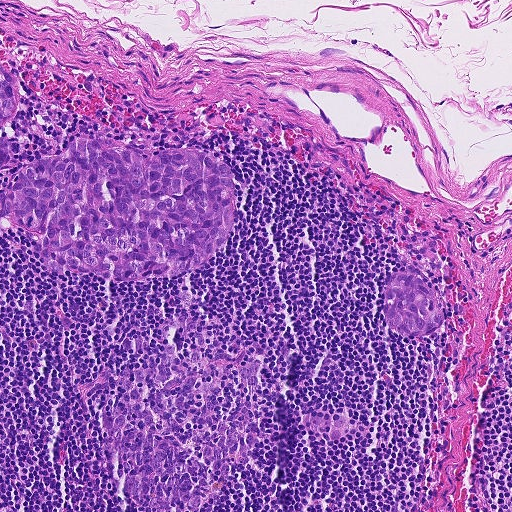
This is a crop of a whole-slide image: an H&E-stained breast-cancer sentinel lymph node section at roughly 10× magnification (the crop spans about 0.46 mm).
Boundaries of four metastatic tumour regions, simplified and listed clockwise, largest first: region 1: (81, 134), (148, 150), (215, 150), (236, 188), (229, 232), (204, 271), (182, 278), (72, 278), (32, 257), (28, 235), (10, 223), (0, 234), (0, 181), (10, 186), (22, 168); region 2: (409, 262), (438, 296), (446, 317), (434, 336), (413, 341), (392, 333), (380, 314), (382, 291), (386, 280); region 3: (0, 66), (10, 74), (18, 94), (14, 116), (0, 133); region 4: (0, 134), (13, 140), (20, 140), (20, 149), (0, 167).
About 10% of the image area is annotated as tumour.